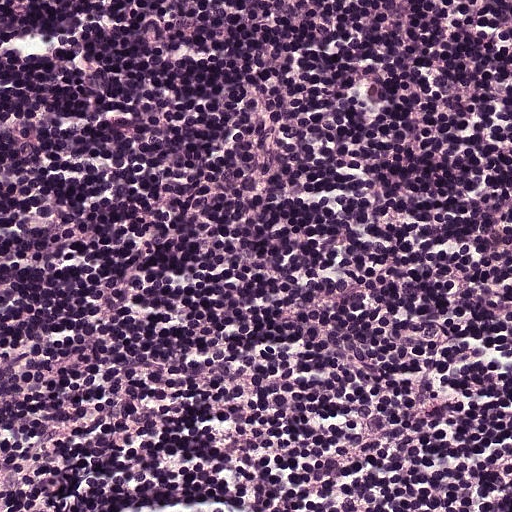
A 0.25-mm field of an H&E-stained sentinel lymph node from a breast-cancer patient (whole-slide image), shown at about 20×.
Question: Is there metastatic carcinoma in this field?
Answer: No: no metastatic tumour is outlined anywhere in this field.